Image:
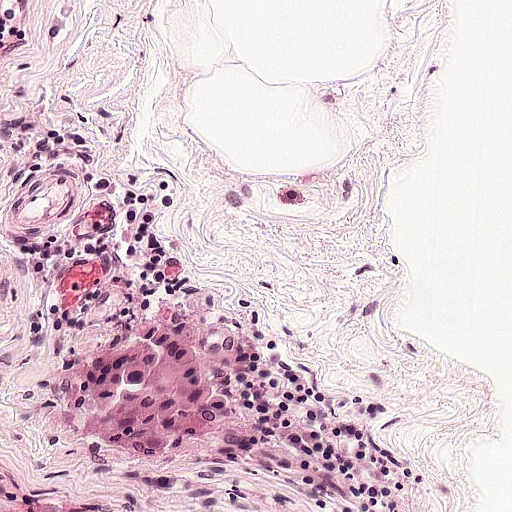
A 0.25-mm field of an H&E-stained sentinel lymph node from a breast-cancer patient (whole-slide image), shown at about 20×.
Question:
Which parts of this field are metastatic tumour?
Answer:
Two metastatic tumour regions, each outlined as a closed clockwise path in crop pixels (x, y), largest first: region 1: (159, 314), (188, 331), (233, 382), (236, 408), (216, 434), (126, 468), (104, 460), (83, 442), (73, 424), (70, 398), (90, 352); region 2: (0, 499), (4, 502), (6, 504), (6, 505), (9, 505), (9, 506), (12, 507), (12, 508), (19, 511), (0, 511).
About 5% of the image area is annotated as tumour.